Question: 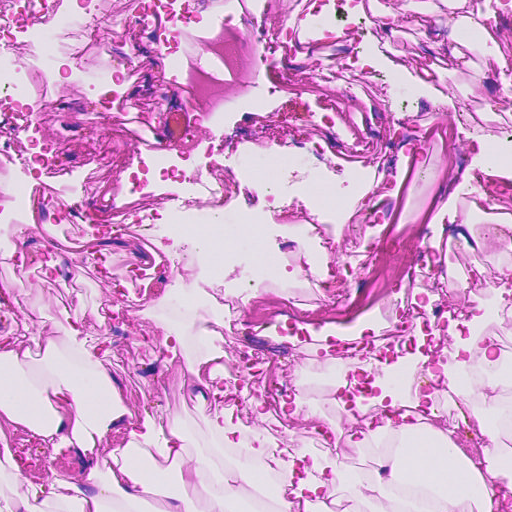
Which magnification is this H&E lymph node field most likely shown at?

Choices:
 (A) about 20×
 (B) about 2.5×
 (C) about 40×
 (D) about 10×
 (E) about 5×

Answer: (A) about 20×
A 0.23-mm field of an H&E-stained sentinel lymph node from a breast-cancer patient (whole-slide image), shown at about 20×.